Question: 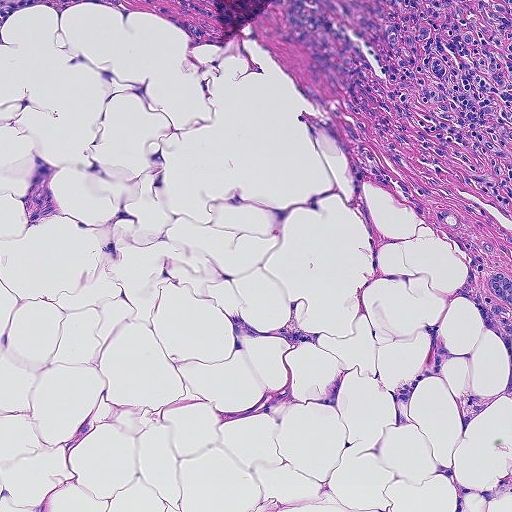
A 0.46-mm field of an H&E-stained sentinel lymph node from a breast-cancer patient (whole-slide image), shown at about 10×.
What fraction of the image area is metastatic tumour?

Choices:
 (A) about 10% to 20%
 (B) about 50% or more
 (C) about 25% to 45%
 (D) about 5% or less
 (E) none: no tumour is outlined

Answer: (A) about 10% to 20%
About 20% of the field is tumour.
Boundaries of two metastatic tumour regions, simplified and listed clockwise, largest first: region 1: (273, 0), (511, 0), (511, 399), (503, 388), (510, 378), (500, 341), (470, 300), (451, 297), (465, 276), (463, 251), (352, 166), (294, 75), (248, 27); region 2: (0, 0), (216, 0), (223, 48), (198, 45), (187, 49), (186, 36), (178, 26), (153, 13), (140, 11), (122, 13), (97, 4), (84, 2), (72, 5), (56, 13), (32, 6), (20, 7), (8, 14), (1, 24), (0, 44).